Lymph node section stained with H&E, from a whole-slide image of a breast-cancer sentinel node. Magnification about 2.5×, about 2.0 mm across the frame.
Question: 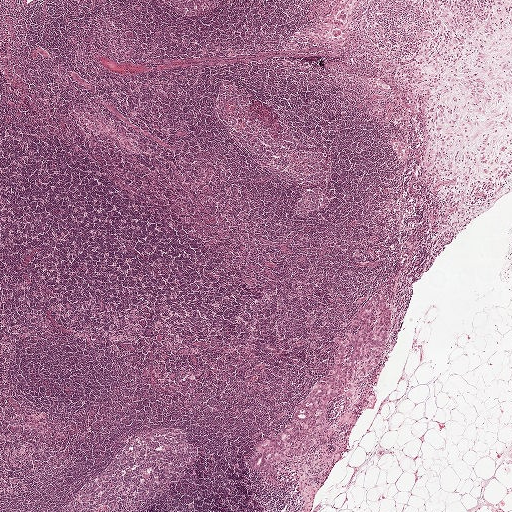
What fraction of the image area is metastatic tumour?

Choices:
 (A) about 25% to 45%
 (B) about 50% or more
 (C) none: no tumour is outlined
 (D) about 5% or less
 (E) about 10% to 20%

Answer: (D) about 5% or less
About 5% of the field is tumour.
Two metastatic tumour regions, each outlined as a closed clockwise path in crop pixels (x, y), largest first: region 1: (383, 294), (393, 304), (390, 348), (383, 366), (362, 379), (361, 393), (355, 401), (347, 404), (342, 396), (329, 404), (327, 416), (331, 430), (308, 458), (267, 471), (251, 471), (247, 466), (258, 444), (287, 426), (305, 399), (324, 381), (334, 360), (335, 338), (347, 334), (372, 295); region 2: (305, 0), (364, 0), (354, 18), (347, 44), (339, 48), (332, 46), (312, 50), (292, 42), (293, 31), (308, 14), (308, 7).